This is a crop of a whole-slide image: an H&E-stained breast-cancer sentinel lymph node section at roughly 20× magnification (the crop spans about 0.25 mm).
Question: 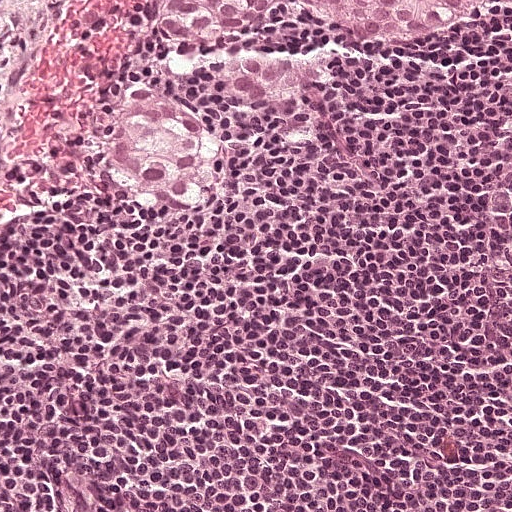
About how much of this crop is taken up by metastatic carcinoma?

Choices:
 (A) about 10% to 20%
 (B) about 25% to 45%
 (C) about 50% or more
 (D) none: no tumour is outlined
 (E) about 5% or less

Answer: (A) about 10% to 20%
About 10% of the field is tumour.
Outlines of three tumour regions, largest first (closed clockwise paths, crop pixels): region 1: (127, 83), (150, 83), (185, 100), (220, 144), (220, 170), (210, 188), (212, 204), (206, 210), (176, 210), (135, 192), (124, 186), (111, 168), (108, 152); region 2: (306, 0), (511, 0), (511, 12), (479, 14), (468, 26), (448, 34), (431, 36), (408, 44), (374, 46), (347, 24), (328, 18); region 3: (156, 0), (272, 0), (262, 18), (231, 30), (218, 38), (206, 39), (196, 43), (179, 43), (162, 38), (158, 26), (154, 23).